Question: 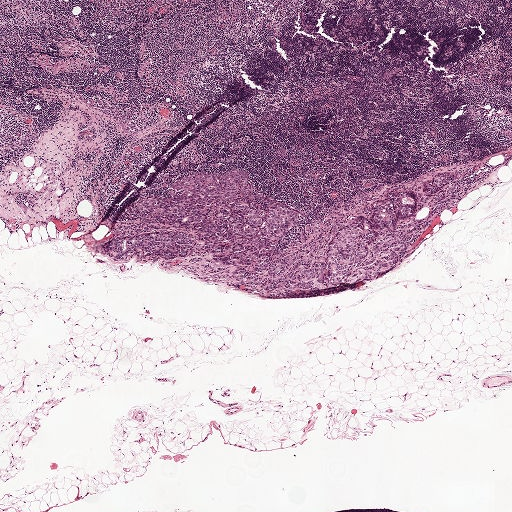
Lymph node section stained with H&E, from a whole-slide image of a breast-cancer sentinel node. Magnification about 2.5×, about 2.0 mm across the frame.
Roughly what share of this field is metastatic tumour?

Choices:
 (A) none: no tumour is outlined
 (B) about 50% or more
 (C) about 25% to 45%
 (D) about 10% to 20%
 (E) about 5% or less

Answer: (D) about 10% to 20%
About 10% of the field is tumour.
Tumour region outline (a closed clockwise path, crop pixels): (231, 169), (245, 171), (247, 187), (303, 213), (276, 248), (280, 252), (310, 222), (359, 195), (378, 197), (395, 185), (417, 202), (424, 183), (442, 172), (456, 184), (440, 210), (427, 204), (415, 214), (420, 221), (432, 218), (424, 231), (370, 278), (268, 293), (230, 277), (235, 265), (213, 261), (210, 252), (195, 262), (187, 256), (140, 260), (137, 247), (112, 257), (114, 240), (182, 228), (132, 206), (140, 198), (168, 197), (174, 182), (197, 171), (219, 179).